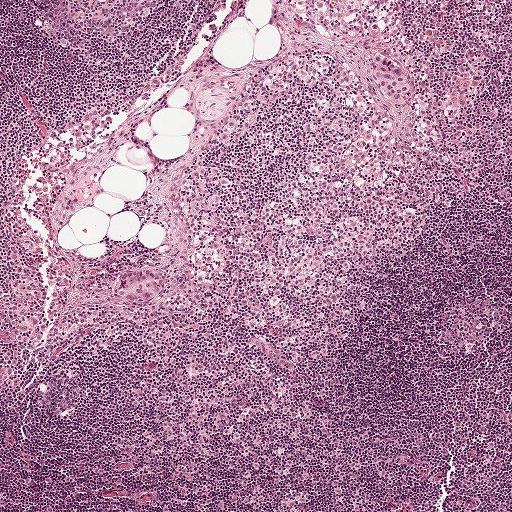
H&E-stained section of a sentinel lymph node (breast cancer), from a whole-slide image, viewed at about 5×: the field is about 1 mm across.
Boundaries of two metastatic tumour regions, simplified and listed clockwise, largest first: region 1: (371, 51), (383, 53), (407, 71), (411, 80), (411, 90), (406, 107), (394, 108), (380, 100), (378, 93), (364, 71), (367, 56); region 2: (141, 270), (162, 275), (165, 279), (164, 293), (162, 296), (140, 307), (115, 304), (110, 298), (109, 292), (122, 271).
The annotated tumour makes up under 5% of the crop.